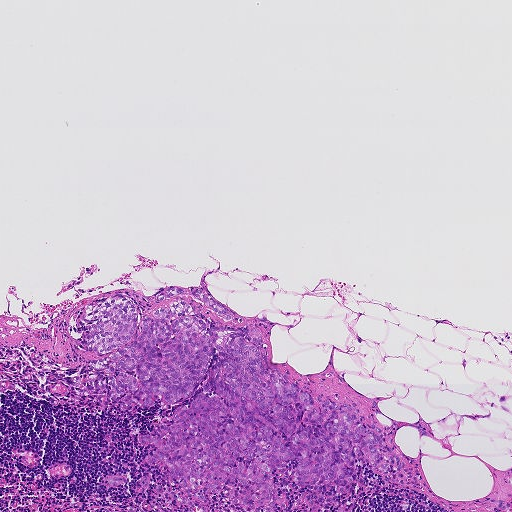
A 0.93-mm field of an H&E-stained sentinel lymph node from a breast-cancer patient (whole-slide image), shown at about 5×.
Question: Is any metastatic breast cancer visible in this crop?
Answer: Yes.
Five metastatic tumour regions, each outlined as a closed clockwise path in crop pixels (x, y), largest first: region 1: (118, 294), (152, 317), (180, 300), (208, 327), (259, 330), (267, 364), (318, 410), (326, 398), (352, 403), (390, 426), (393, 453), (422, 488), (386, 482), (367, 458), (349, 493), (298, 485), (293, 460), (272, 473), (284, 509), (249, 511), (205, 487), (198, 501), (170, 469), (147, 463), (159, 448), (141, 440), (190, 398), (94, 405), (70, 381), (111, 352), (77, 346), (84, 307); region 2: (171, 286), (200, 288), (236, 313), (236, 316), (243, 319), (243, 323), (227, 322), (211, 309), (193, 298), (186, 295), (182, 298), (174, 296), (157, 304), (153, 302), (154, 298); region 3: (168, 491), (173, 492), (193, 502), (192, 511), (188, 511), (189, 506), (180, 504), (172, 499); region 4: (110, 476), (121, 476), (125, 478), (127, 482), (117, 486), (112, 486), (108, 485), (105, 482), (105, 478); region 5: (303, 491), (307, 491), (310, 493), (308, 496), (307, 500), (311, 499), (314, 500), (314, 504), (308, 509), (308, 511), (299, 511), (306, 505), (305, 502), (301, 495).
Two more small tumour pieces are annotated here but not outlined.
About 15% of the image area is annotated as tumour.